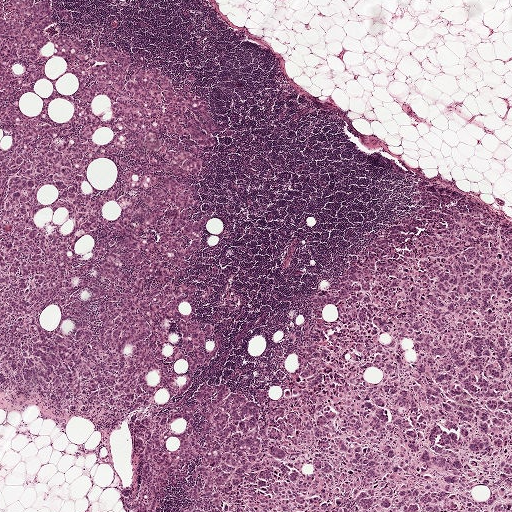
This is a crop of a whole-slide image: an H&E-stained breast-cancer sentinel lymph node section at roughly 2.5× magnification (the crop spans about 2.0 mm).
Tumour region outline (a closed clockwise path, crop pixels): (0, 0), (48, 1), (70, 39), (144, 54), (209, 102), (189, 217), (210, 219), (185, 280), (219, 270), (196, 311), (221, 345), (178, 395), (156, 390), (167, 411), (209, 383), (279, 399), (314, 294), (404, 218), (417, 182), (511, 223), (511, 511), (136, 511), (120, 415), (0, 396).
The outline encloses 28 non-tumour holes totalling about 5% of the region's area.
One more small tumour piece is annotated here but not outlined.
Tumour covers about 55% of the frame.